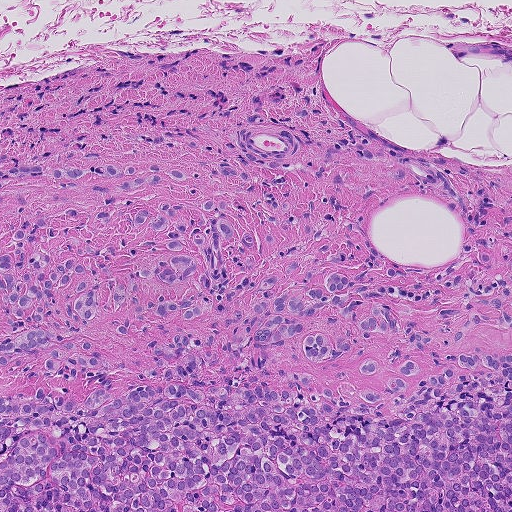
H&E-stained section of a sentinel lymph node (breast cancer), from a whole-slide image, viewed at about 10×: the field is about 0.46 mm across.
One metastatic tumour region; its boundary, reduced to 22 corners and listed clockwise: (0, 150), (53, 167), (186, 169), (194, 184), (131, 198), (224, 193), (253, 236), (252, 275), (297, 250), (344, 253), (392, 310), (432, 331), (458, 327), (467, 290), (506, 285), (511, 249), (511, 328), (480, 330), (459, 346), (511, 355), (511, 511), (0, 511).
Tumour covers about 55% of the frame.